This is a crop of a whole-slide image: an H&E-stained breast-cancer sentinel lymph node section at roughly 2.5× magnification (the crop spans about 1.9 mm).
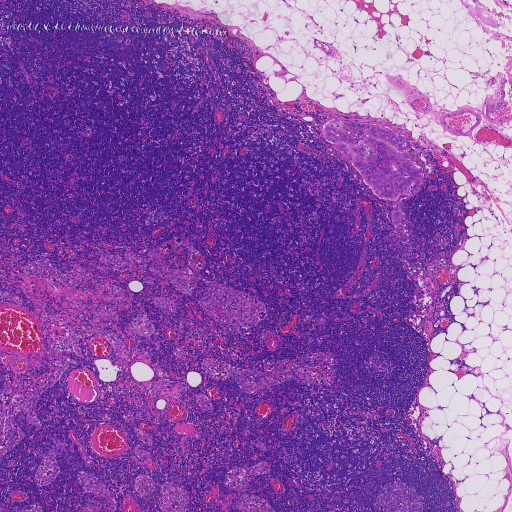
Question: Trace the edge of each tumour region in this crop, as (x, y) pixel points.
Answer: Boundaries of two metastatic tumour regions, simplified and listed clockwise, largest first: region 1: (335, 118), (380, 126), (407, 136), (412, 145), (406, 160), (413, 160), (422, 172), (418, 192), (411, 196), (410, 188), (400, 194), (396, 200), (383, 200), (374, 194), (323, 133), (324, 124); region 2: (395, 207), (399, 207), (401, 209), (404, 214), (406, 220), (402, 229), (404, 232), (407, 233), (407, 236), (406, 237), (403, 237), (398, 235), (393, 224), (391, 216), (392, 212).
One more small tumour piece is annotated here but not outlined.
The annotated tumour makes up under 5% of the crop.